Image:
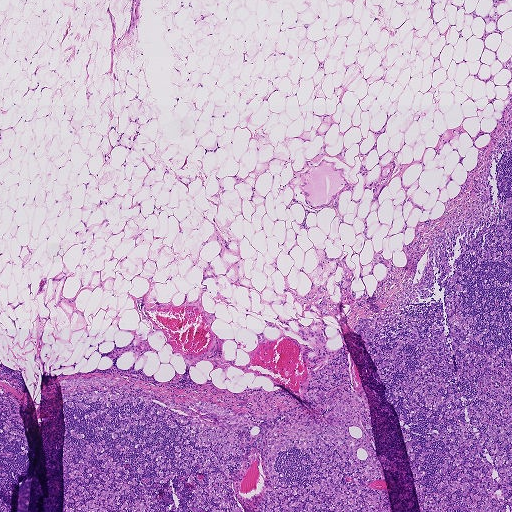
A 1.9-mm field of an H&E-stained sentinel lymph node from a breast-cancer patient (whole-slide image), shown at about 2.5×.
Question:
Does this lymph node field contain metastatic tumour?
Answer:
Yes.
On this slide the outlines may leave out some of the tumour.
Outlines of three tumour regions, largest first (closed clockwise paths, crop pixels): region 1: (511, 99), (511, 511), (420, 511), (396, 413), (346, 330), (392, 511), (62, 511), (59, 383), (38, 424), (33, 402), (22, 414), (30, 459), (0, 511), (0, 388), (22, 412), (34, 401), (37, 416), (39, 396), (59, 381), (102, 374), (242, 411), (299, 403), (309, 344), (253, 334), (322, 319), (310, 287), (328, 277), (341, 346), (344, 329), (389, 300), (370, 299), (374, 250), (404, 265); region 2: (492, 0), (511, 0), (511, 15), (507, 13), (500, 18), (499, 27), (504, 31), (501, 36), (493, 34), (485, 39), (484, 43), (477, 38), (481, 35), (482, 31), (483, 22), (481, 18), (471, 20), (469, 16), (464, 14), (469, 13), (476, 8), (481, 15), (485, 14), (489, 11); region 3: (508, 58), (511, 60), (511, 71), (503, 69), (500, 61), (504, 60).
About 35% of the image area is annotated as tumour.